Image:
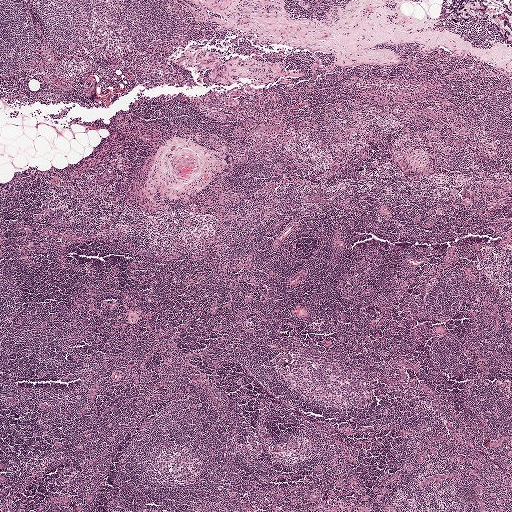
H&E-stained section of a sentinel lymph node (breast cancer), from a whole-slide image, viewed at about 2.5×: the field is about 2.0 mm across.
Question:
Is any metastatic breast cancer visible in this crop?
Answer:
Yes.
Two metastatic tumour regions, each outlined as a closed clockwise path in crop pixels (x, y), largest first: region 1: (235, 88), (240, 90), (240, 95), (237, 97), (240, 101), (235, 107), (227, 107), (223, 104), (229, 93); region 2: (246, 84), (254, 87), (260, 87), (263, 89), (263, 91), (261, 93), (257, 94), (250, 93), (245, 91), (243, 88).
Tumour covers under 5% of the frame.